H&E-stained section of a sentinel lymph node (breast cancer), from a whole-slide image, viewed at about 5×: the field is about 0.93 mm across.
Image:
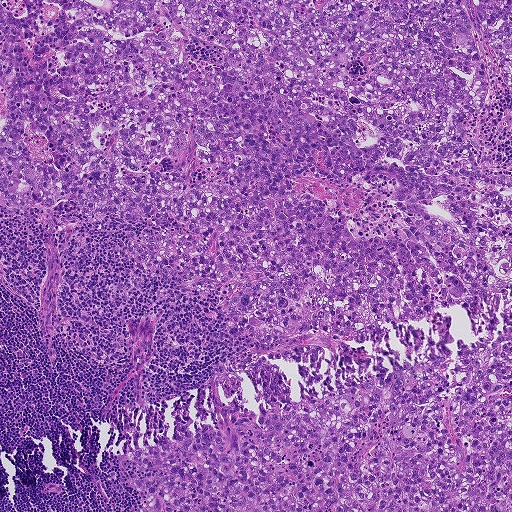
Question:
Does this lymph node field contain metastatic tumour?
Answer:
Yes.
Outlines of two tumour regions, largest first (closed clockwise paths, crop pixels): region 1: (0, 0), (84, 0), (109, 12), (110, 0), (511, 0), (511, 293), (206, 384), (226, 358), (311, 333), (261, 343), (228, 318), (231, 285), (194, 294), (140, 273), (126, 258), (129, 233), (164, 230), (87, 219), (61, 199), (2, 207); region 2: (509, 326), (511, 511), (135, 511), (146, 494), (127, 480), (154, 472), (130, 460), (120, 469), (121, 454), (187, 431), (225, 430), (268, 405), (326, 397), (363, 376), (469, 354).
Tumour covers about 75% of the frame.